Image:
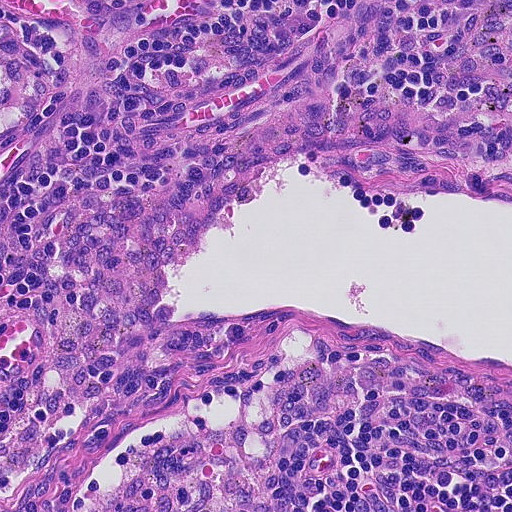
H&E-stained section of a sentinel lymph node (breast cancer), from a whole-slide image, viewed at about 20×: the field is about 0.23 mm across.
Question:
Does this lymph node field contain metastatic tumour?
Answer:
No: no metastatic tumour is outlined anywhere in this field.